Question: 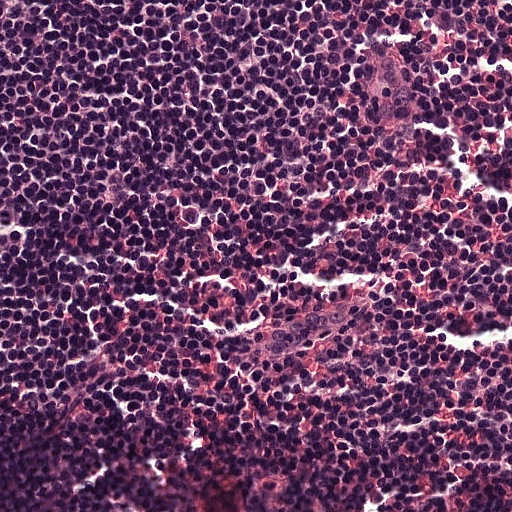
Which magnification is this H&E lymph node field most likely shown at?

Choices:
 (A) about 2.5×
 (B) about 5×
 (C) about 20×
 (D) about 40×
 (E) about 10×

Answer: (C) about 20×
This is a crop of a whole-slide image: an H&E-stained breast-cancer sentinel lymph node section at roughly 20× magnification (the crop spans about 0.25 mm).